This is a crop of a whole-slide image: an H&E-stained breast-cancer sentinel lymph node section at roughly 5× magnification (the crop spans about 1 mm).
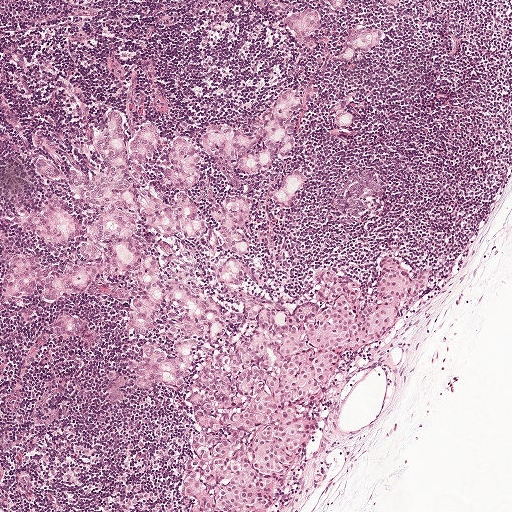
Outlines of six tumour regions, largest first (closed clockwise paths, crop pixels): region 1: (283, 91), (302, 99), (301, 148), (245, 192), (242, 292), (282, 308), (331, 268), (363, 302), (382, 262), (433, 272), (292, 404), (304, 440), (270, 511), (187, 500), (200, 428), (184, 391), (135, 388), (122, 362), (166, 348), (170, 318), (130, 335), (124, 278), (53, 303), (0, 294), (10, 256), (52, 272), (80, 250), (30, 238), (26, 217), (92, 217), (30, 156), (90, 179), (104, 115), (157, 121), (149, 186), (182, 132), (204, 206), (235, 178), (197, 130), (253, 131); region 2: (305, 6), (320, 11), (322, 15), (320, 31), (309, 51), (298, 48), (294, 39), (281, 26), (284, 15); region 3: (297, 169), (310, 175), (309, 183), (294, 204), (287, 207), (274, 205), (265, 198), (266, 194), (277, 185), (289, 170); region 4: (365, 24), (385, 30), (388, 35), (382, 44), (374, 48), (361, 48), (351, 60), (342, 55), (346, 33); region 5: (336, 112), (352, 113), (356, 119), (356, 124), (345, 130), (338, 130), (332, 124); region 6: (325, 0), (349, 0), (349, 6), (347, 11), (344, 13), (331, 10).
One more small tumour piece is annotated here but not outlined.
Tumour covers about 30% of the frame.